This is a crop of a whole-slide image: an H&E-stained breast-cancer sentinel lymph node section at roughly 20× magnification (the crop spans about 0.25 mm).
Question: 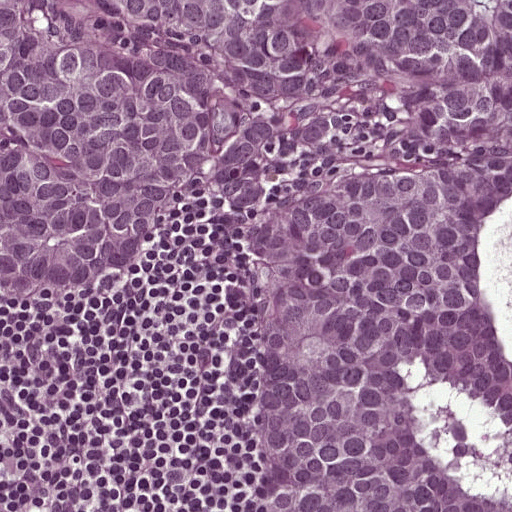
Roughly what share of this field is metastatic tumour?

Choices:
 (A) none: no tumour is outlined
 (B) about 10% to 20%
 (C) about 50% or more
 (D) about 25% to 45%
 (E) about 5% or less

Answer: (C) about 50% or more
About 75% of the field is tumour.
Boundaries of two metastatic tumour regions, simplified and listed clockwise, largest first: region 1: (0, 0), (511, 0), (511, 145), (346, 165), (308, 176), (282, 206), (206, 182), (175, 206), (158, 265), (131, 296), (44, 314), (2, 310); region 2: (511, 154), (511, 204), (487, 245), (511, 358), (511, 511), (263, 511), (280, 360), (278, 322), (246, 246), (272, 216), (343, 180).